A 0.5-mm field of an H&E-stained sentinel lymph node from a breast-cancer patient (whole-slide image), shown at about 10×.
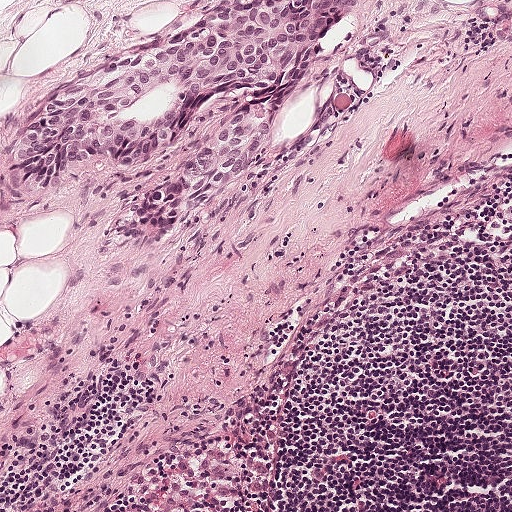
Tumour region outline (a closed clockwise path, crop pixels): (236, 0), (368, 0), (314, 42), (272, 144), (192, 224), (135, 245), (119, 245), (112, 230), (126, 204), (248, 110), (254, 94), (246, 90), (230, 85), (207, 96), (163, 156), (132, 177), (77, 175), (47, 198), (11, 181), (10, 142), (36, 108).
Tumour covers about 15% of the frame.